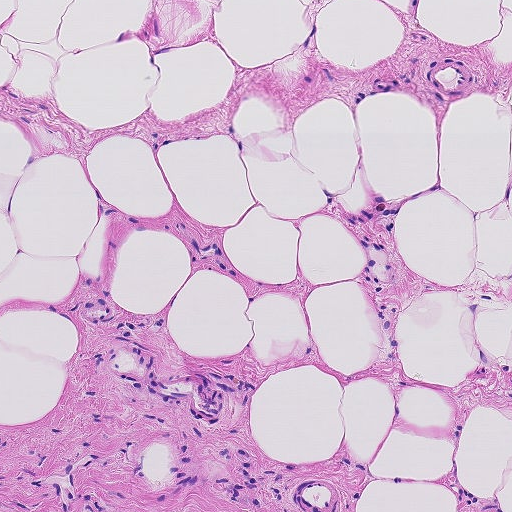
H&E-stained section of a sentinel lymph node (breast cancer), from a whole-slide image, viewed at about 10×: the field is about 0.46 mm across.
Question: Trace the edge of each tumour region in this crop, as (x, y) pixel points.
Answer: Tumour region outline (a closed clockwise path, crop pixels): (98, 290), (155, 318), (169, 347), (186, 359), (226, 372), (242, 408), (244, 448), (256, 466), (274, 478), (315, 472), (347, 496), (346, 511), (0, 511), (0, 429), (32, 429), (68, 406), (88, 372), (88, 342), (66, 309), (79, 294).
Tumour covers about 15% of the frame.